Image:
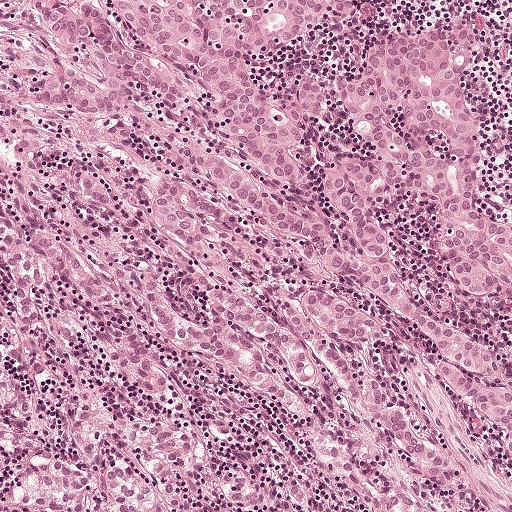
This is a crop of a whole-slide image: an H&E-stained breast-cancer sentinel lymph node section at roughly 10× magnification (the crop spans about 0.5 mm).
Question:
Trace the edge of each tumour region in this crop, as (x, y) pixel points.
Answer:
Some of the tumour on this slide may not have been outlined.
Tumour region outline (a closed clockwise path, crop pixels): (52, 0), (360, 0), (288, 55), (238, 53), (272, 104), (328, 88), (302, 148), (313, 190), (363, 148), (350, 65), (410, 26), (479, 30), (470, 202), (511, 228), (511, 302), (454, 292), (413, 200), (378, 222), (408, 287), (500, 362), (511, 458), (448, 396), (438, 349), (352, 284), (376, 367), (459, 467), (428, 473), (359, 402), (299, 390), (206, 318), (206, 264), (26, 88), (84, 65), (43, 26).
About 45% of the image area is annotated as tumour.